A 0.12-mm field of an H&E-stained sentinel lymph node from a breast-cancer patient (whole-slide image), shown at about 40×.
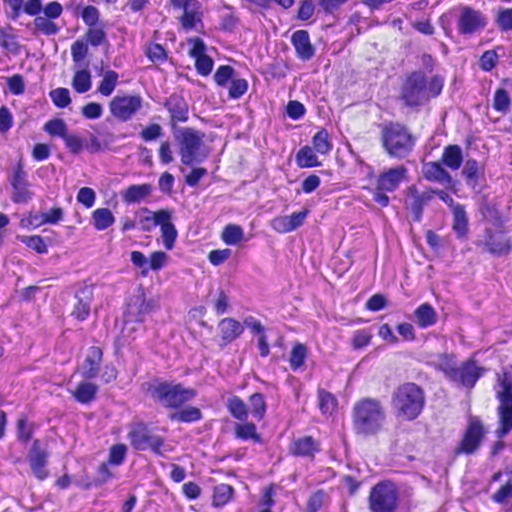
Outlines of two tumour regions, largest first (closed clockwise paths, crop pixels): region 1: (422, 338), (511, 354), (511, 443), (461, 434), (438, 511), (359, 511), (367, 472), (350, 454), (338, 404), (364, 359); region 2: (373, 16), (423, 24), (457, 62), (424, 163), (374, 171), (338, 137), (322, 89), (334, 50).
About 15% of the image area is annotated as tumour.